This is a crop of a whole-slide image: an H&E-stained breast-cancer sentinel lymph node section at roughly 20× magnification (the crop spans about 0.25 mm).
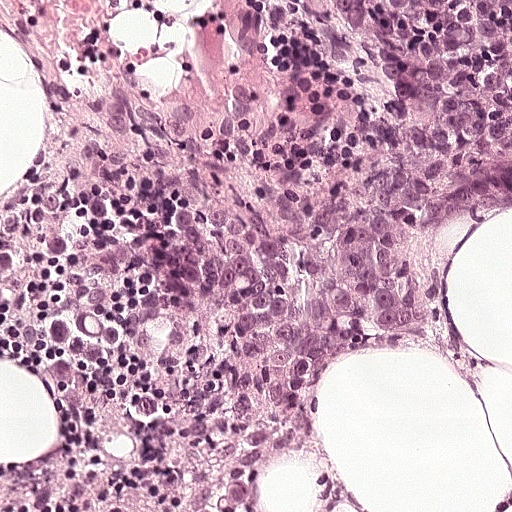
Metastatic tumour is annotated in this field.
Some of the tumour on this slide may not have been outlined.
The outlined metastatic tumour's edge, as a closed clockwise path of 23 points: (511, 0), (511, 210), (460, 218), (437, 270), (442, 332), (422, 352), (354, 348), (308, 373), (222, 368), (124, 410), (59, 397), (29, 368), (22, 334), (92, 248), (82, 204), (100, 170), (88, 128), (102, 98), (174, 94), (218, 108), (272, 96), (272, 73), (224, 2).
About 50% of the image area is annotated as tumour.